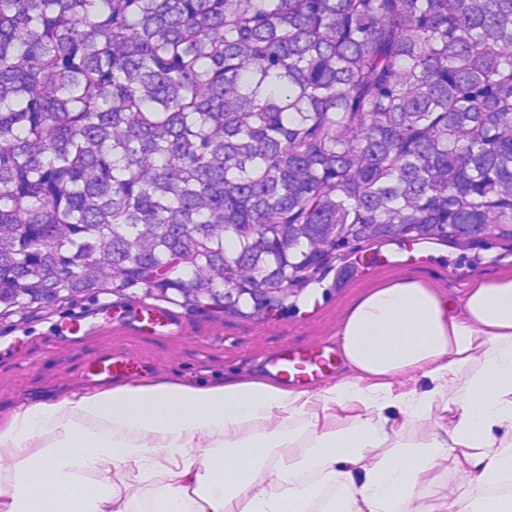
Lymph node section stained with H&E, from a whole-slide image of a breast-cancer sentinel node. Magnification about 20×, about 0.23 mm across the frame.
Metastatic tumour outline, simplified to 8 points and listed clockwise in crop pixels (x, y): (0, 0), (511, 0), (511, 257), (433, 242), (403, 249), (312, 317), (124, 312), (0, 342).
Tumour covers about 60% of the frame.